Question: 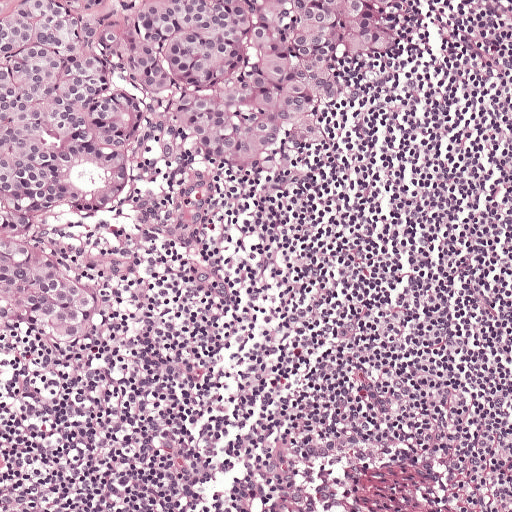
This is a crop of a whole-slide image: an H&E-stained breast-cancer sentinel lymph node section at roughly 10× magnification (the crop spans about 0.5 mm).
About how much of this crop is taken up by metastatic carcinoma?

Choices:
 (A) about 10% to 20%
 (B) about 25% to 45%
 (C) none: no tumour is outlined
 (D) about 50% or more
 (E) about 5% or less

Answer: (B) about 25% to 45%
About 30% of the field is tumour.
The outlined metastatic tumour's edge, as a closed clockwise path of 21 points: (0, 0), (412, 0), (414, 40), (376, 55), (328, 112), (342, 140), (302, 151), (284, 138), (262, 170), (217, 171), (168, 124), (140, 157), (134, 189), (102, 218), (59, 206), (44, 228), (97, 275), (104, 300), (100, 323), (62, 338), (0, 315).